H&E-stained section of a sentinel lymph node (breast cancer), from a whole-slide image, viewed at about 10×: the field is about 0.46 mm across.
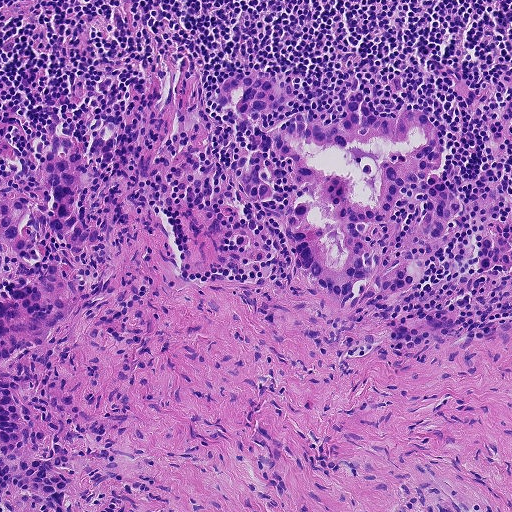
Question: Which parts of this field are metastatic tumour?
Answer: Outlines of three tumour regions, largest first (closed clockwise paths, crop pixels): region 1: (240, 66), (282, 79), (286, 101), (262, 120), (304, 112), (344, 118), (362, 84), (374, 105), (393, 115), (412, 106), (433, 112), (446, 129), (436, 172), (469, 199), (413, 289), (426, 296), (465, 277), (494, 220), (511, 221), (511, 269), (482, 284), (458, 321), (423, 342), (402, 343), (298, 267), (275, 231), (220, 196), (216, 161), (237, 154), (238, 132), (212, 99); region 2: (61, 106), (82, 136), (116, 131), (117, 158), (80, 201), (81, 217), (111, 236), (110, 251), (97, 263), (68, 259), (81, 307), (10, 357), (57, 348), (48, 379), (29, 393), (69, 427), (65, 448), (79, 477), (69, 510), (0, 511), (0, 111), (31, 136), (48, 108); region 3: (448, 498), (482, 501), (496, 511), (433, 511), (432, 502).
About 30% of this field is tumour.